Question: 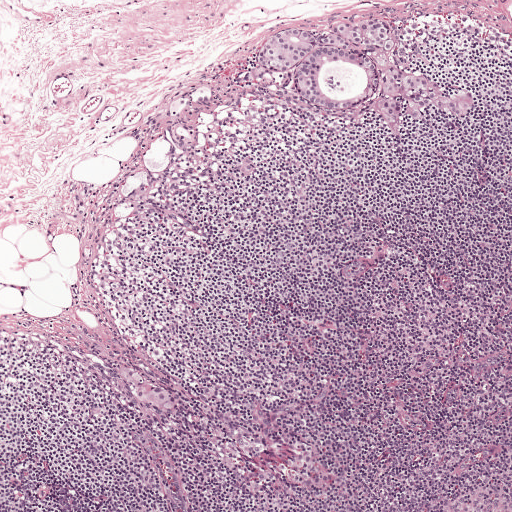
At roughly what magnification is this field shown?

Choices:
 (A) about 10×
 (B) about 20×
 (C) about 40×
 (D) about 5×
 (E) about 2.5×

Answer: (D) about 5×
H&E-stained section of a sentinel lymph node (breast cancer), from a whole-slide image, viewed at about 5×: the field is about 1 mm across.
Boundaries of two metastatic tumour regions, simplified and listed clockwise, largest first: region 1: (358, 17), (383, 22), (402, 40), (406, 60), (448, 87), (474, 89), (473, 114), (467, 122), (452, 121), (425, 110), (422, 121), (409, 121), (403, 103), (398, 142), (375, 112), (316, 109), (294, 91), (292, 71), (271, 73), (256, 62), (253, 42), (265, 35); region 2: (126, 366), (181, 395), (183, 407), (177, 416), (166, 415), (142, 406), (115, 380), (115, 367).
The annotated tumour makes up about 5% of the crop.
Question: 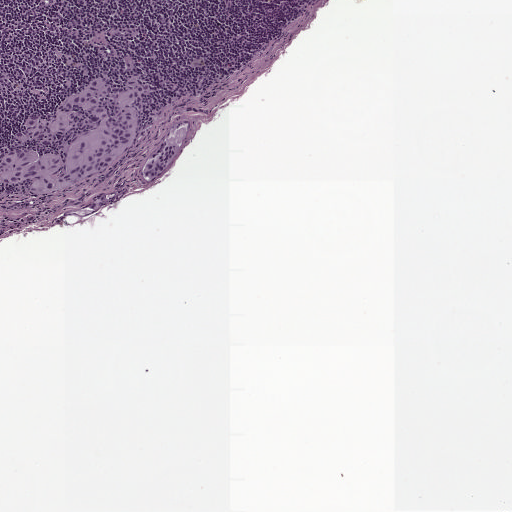
At roughly what magnification is this field shown?

Choices:
 (A) about 20×
 (B) about 5×
 (C) about 10×
 (D) about 40×
 (E) about 2.5×

Answer: (B) about 5×
This is a crop of a whole-slide image: an H&E-stained breast-cancer sentinel lymph node section at roughly 5× magnification (the crop spans about 1 mm).
Three metastatic tumour regions, each outlined as a closed clockwise path in crop pixels (x, y), largest first: region 1: (129, 53), (137, 61), (140, 75), (154, 90), (134, 138), (103, 175), (41, 196), (33, 195), (25, 183), (9, 187), (0, 183), (0, 154), (40, 142), (8, 144), (6, 137), (21, 119), (28, 114), (43, 116), (96, 75), (104, 75), (117, 87), (126, 76), (122, 56); region 2: (170, 140), (178, 142), (179, 148), (163, 175), (157, 180), (146, 182), (142, 177), (142, 172), (146, 157), (162, 141); region 3: (101, 192), (109, 200), (107, 206), (101, 211), (93, 211), (89, 206), (90, 198), (95, 194).
The annotated tumour makes up about 5% of the crop.
Question: 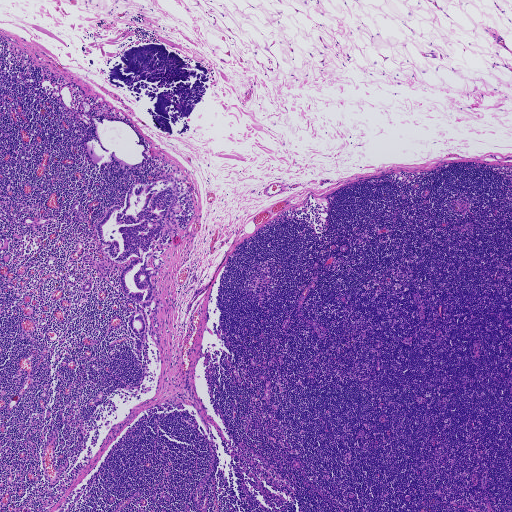
At roughly what magnification is this field shown?

Choices:
 (A) about 5×
 (B) about 10×
 (C) about 20×
 (D) about 2.5×
 (E) about 40×

Answer: (D) about 2.5×
A 1.9-mm field of an H&E-stained sentinel lymph node from a breast-cancer patient (whole-slide image), shown at about 2.5×.
Boundaries of six metastatic tumour regions, simplified and listed clockwise, largest first: region 1: (176, 168), (174, 177), (181, 209), (178, 217), (179, 232), (159, 256), (165, 263), (159, 275), (151, 277), (156, 308), (149, 315), (122, 290), (123, 269), (138, 257), (133, 254), (128, 261), (116, 263), (103, 251), (96, 227), (110, 208), (114, 205), (123, 208), (133, 183), (151, 182); region 2: (141, 311), (146, 323), (146, 328), (142, 351), (139, 352), (137, 350), (135, 340), (136, 339), (140, 340), (141, 335), (134, 333), (130, 325), (131, 316), (134, 313); region 3: (103, 259), (110, 268), (110, 272), (105, 276), (101, 276), (96, 268), (100, 261); region 4: (79, 202), (81, 206), (80, 209), (86, 219), (83, 221), (79, 221), (76, 219), (75, 212), (73, 209), (72, 205), (75, 203); region 5: (153, 331), (158, 334), (160, 338), (160, 343), (158, 347), (152, 340); region 6: (154, 314), (157, 317), (158, 322), (159, 326), (158, 330), (154, 328), (152, 324).
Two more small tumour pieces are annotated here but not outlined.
The annotated tumour makes up about 5% of the crop.
Question: 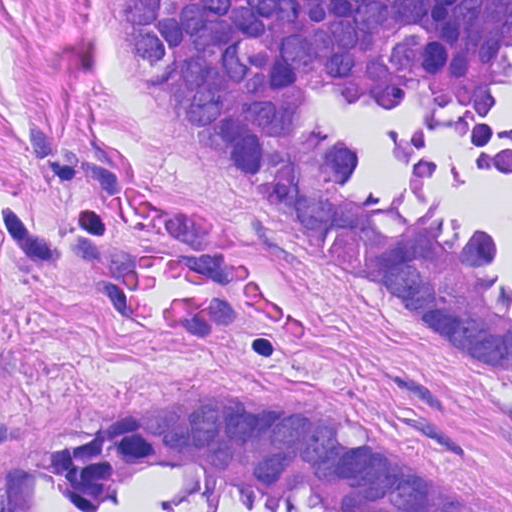
At roughly what magnification is this field shown?

Choices:
 (A) about 40×
 (B) about 20×
 (C) about 2.5×
 (D) about 5×
 (E) about 10×

Answer: (A) about 40×
This is a crop of a whole-slide image: an H&E-stained breast-cancer sentinel lymph node section at roughly 40× magnification (the crop spans about 0.12 mm).
Outlines of two tumour regions, largest first (closed clockwise paths, crop pixels): region 1: (107, 0), (511, 0), (511, 382), (176, 143), (139, 93); region 2: (198, 395), (320, 416), (379, 438), (496, 511), (0, 511), (1, 475), (113, 418).
Tumour covers about 50% of the frame.